Lymph node section stained with H&E, from a whole-slide image of a breast-cancer sentinel node. Magnification about 10×, about 0.46 mm across the frame.
Question: 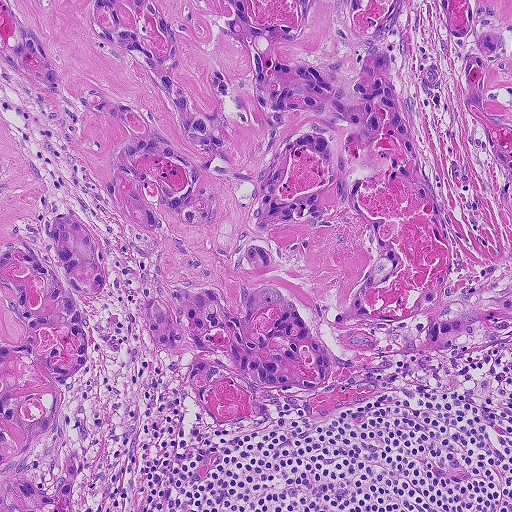
Estimate the proportion of this field that is metastatic tumour.

Choices:
 (A) about 5% or less
 (B) about 10% to 20%
 (C) about 25% to 45%
 (D) about 50% or more
 (E) none: no tumour is outlined

Answer: (D) about 50% or more
About 75% of the field is tumour.
Metastatic tumour outline, simplified to 21 points and listed clockwise in crop pixels (x, y): (0, 0), (511, 0), (511, 336), (373, 354), (386, 374), (379, 397), (318, 422), (270, 408), (272, 420), (228, 437), (192, 404), (192, 356), (143, 341), (138, 296), (117, 283), (79, 303), (94, 349), (68, 414), (92, 469), (75, 511), (0, 511).